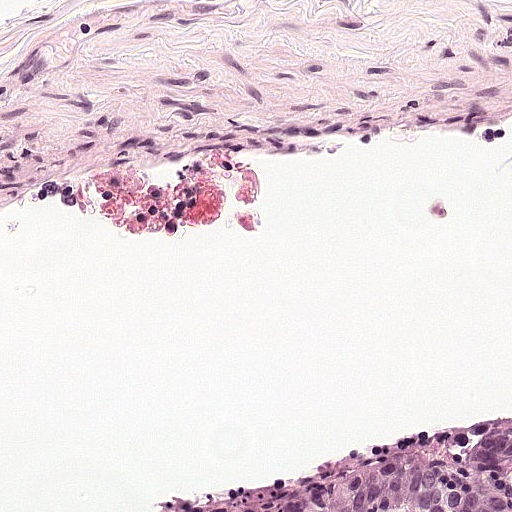
Lymph node section stained with H&E, from a whole-slide image of a breast-cancer sentinel node. Magnification about 20×, about 0.25 mm across the frame.
One metastatic tumour region; its boundary, reduced to 7 corners and listed clockwise: (511, 407), (511, 511), (258, 511), (389, 446), (408, 430), (446, 430), (476, 422).
The annotated tumour makes up about 5% of the crop.